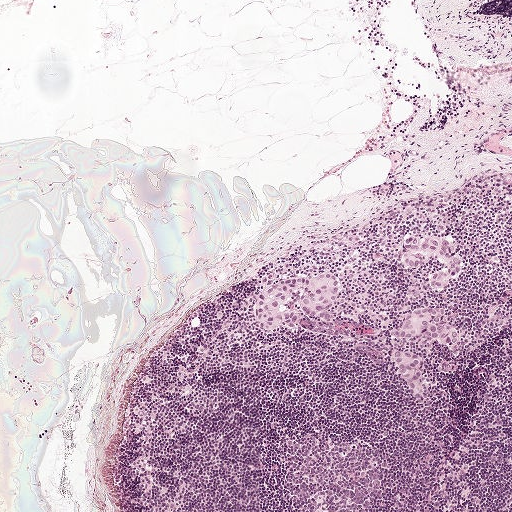
A 1-mm field of an H&E-stained sentinel lymph node from a breast-cancer patient (whole-slide image), shown at about 5×.
Outlines of four tumour regions, largest first (closed clockwise paths, crop pixels): region 1: (326, 270), (338, 277), (339, 288), (334, 304), (326, 310), (322, 310), (315, 317), (299, 321), (295, 330), (268, 330), (256, 324), (255, 301), (261, 290), (289, 272), (301, 275); region 2: (406, 233), (440, 236), (452, 240), (463, 260), (460, 275), (436, 289), (432, 288), (427, 282), (432, 273), (442, 266), (441, 260), (429, 256), (415, 270), (406, 269), (401, 265), (398, 258), (401, 250), (400, 241); region 3: (434, 307), (444, 308), (445, 323), (454, 326), (458, 332), (456, 343), (450, 346), (444, 346), (422, 336), (412, 340), (402, 339), (400, 329), (403, 321), (418, 309); region 4: (390, 348), (414, 354), (422, 358), (422, 392), (420, 399), (412, 396), (393, 359), (385, 354).
The annotated tumour makes up about 5% of the crop.